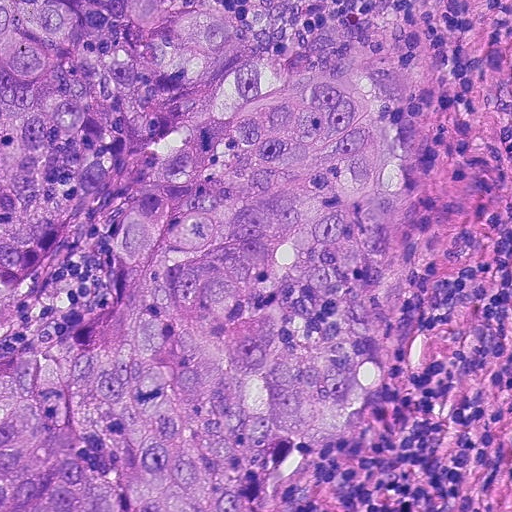
A 0.23-mm field of an H&E-stained sentinel lymph node from a breast-cancer patient (whole-slide image), shown at about 20×.
One metastatic tumour region; its boundary, reduced to 12 corners and listed clockwise: (0, 0), (198, 0), (242, 22), (264, 58), (298, 82), (337, 77), (372, 98), (408, 174), (408, 259), (374, 377), (267, 511), (0, 511).
The annotated tumour makes up about 70% of the crop.